Question: 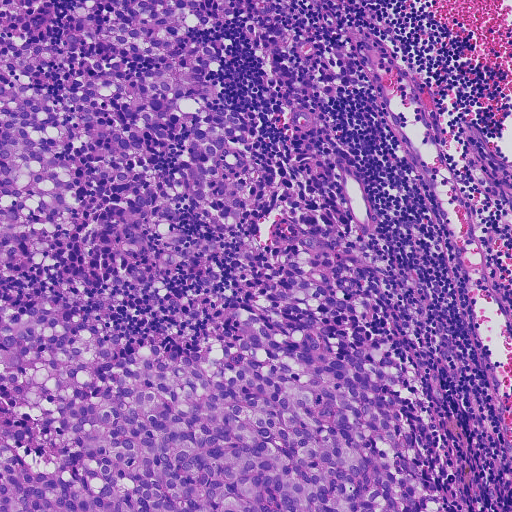
At roughly what magnification is this field shown?

Choices:
 (A) about 5×
 (B) about 2.5×
 (C) about 40×
 (D) about 10×
 (E) about 20×

Answer: (D) about 10×
H&E-stained section of a sentinel lymph node (breast cancer), from a whole-slide image, viewed at about 10×: the field is about 0.46 mm across.
Outlines of two tumour regions, largest first (closed clockwise paths, crop pixels): region 1: (309, 230), (332, 236), (388, 282), (470, 511), (0, 511), (0, 323), (53, 301), (101, 328), (189, 352), (243, 283); region 2: (0, 0), (228, 0), (223, 24), (191, 37), (225, 36), (208, 77), (219, 80), (223, 103), (257, 124), (249, 148), (277, 173), (266, 224), (252, 239), (215, 226), (182, 194), (194, 251), (162, 299), (98, 253), (102, 214), (3, 290).
The annotated tumour makes up about 60% of the crop.
Question: 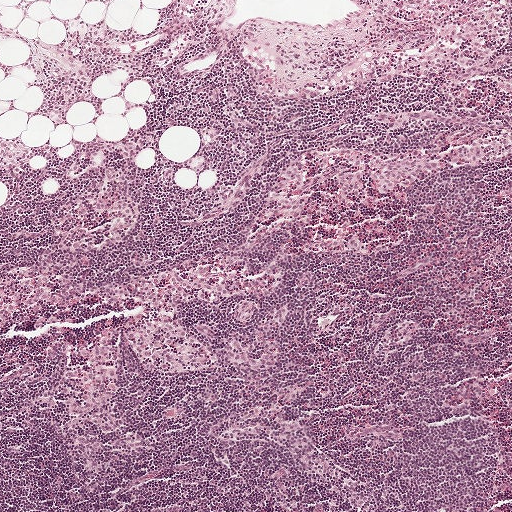
At roughly what magnification is this field shown?

Choices:
 (A) about 20×
 (B) about 10×
 (C) about 5×
 (D) about 2.5×
 (E) about 40×

Answer: (C) about 5×
H&E-stained section of a sentinel lymph node (breast cancer), from a whole-slide image, viewed at about 5×: the field is about 1 mm across.
Question: 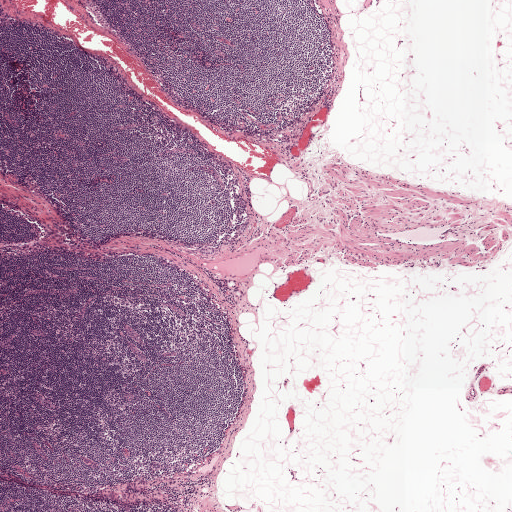
At roughly what magnification is this field shown?

Choices:
 (A) about 10×
 (B) about 5×
 (C) about 2.5×
 (D) about 20×
 (E) about 40×

Answer: (C) about 2.5×
H&E-stained section of a sentinel lymph node (breast cancer), from a whole-slide image, viewed at about 2.5×: the field is about 2.0 mm across.
Outlines of two tumour regions, largest first (closed clockwise paths, crop pixels): region 1: (248, 220), (249, 224), (248, 227), (243, 234), (231, 243), (227, 244), (224, 244), (224, 242), (229, 240), (235, 235); region 2: (213, 247), (215, 248), (215, 252), (214, 254), (203, 254), (200, 253), (199, 251), (202, 248).
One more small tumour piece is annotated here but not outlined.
Under 5% of the image area is annotated as tumour.
Question: 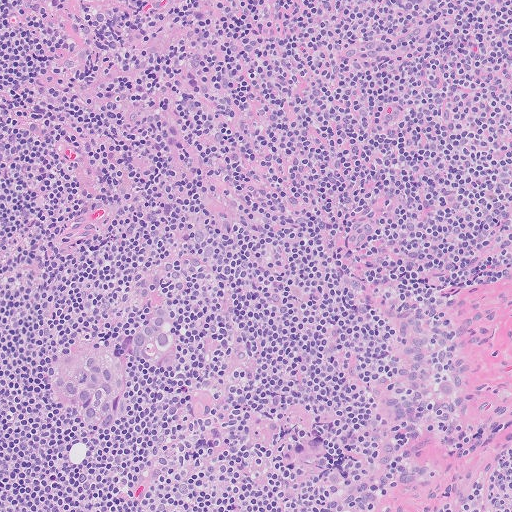
At roughly what magnification is this field shown?

Choices:
 (A) about 2.5×
 (B) about 20×
 (C) about 5×
 (D) about 10×
 (E) about 40×

Answer: (D) about 10×
A 0.51-mm field of an H&E-stained sentinel lymph node from a breast-cancer patient (whole-slide image), shown at about 10×.
Boundaries of three metastatic tumour regions, simplified and listed clockwise, largest first: region 1: (111, 335), (124, 362), (126, 375), (124, 401), (117, 428), (104, 432), (90, 430), (72, 410), (60, 406), (50, 398), (46, 385), (58, 358), (68, 346); region 2: (170, 300), (181, 326), (183, 342), (182, 358), (176, 372), (162, 375), (149, 372), (138, 365), (130, 352), (137, 322), (146, 311), (156, 302); region 3: (321, 434), (326, 456), (289, 472), (278, 465), (284, 452), (294, 442), (306, 435).
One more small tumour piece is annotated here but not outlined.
About 5% of this field is tumour.